Image:
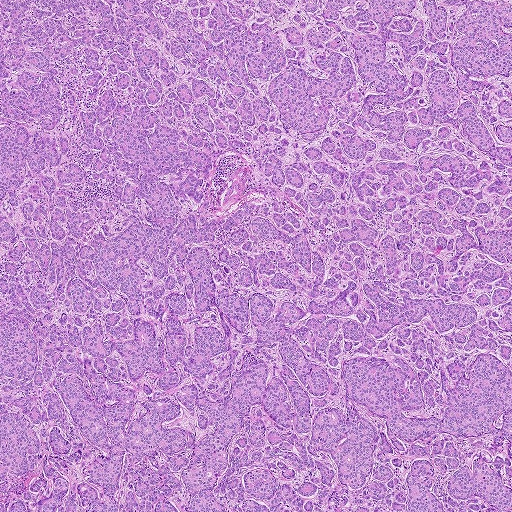
Lymph node section stained with H&E, from a whole-slide image of a breast-cancer sentinel node. Magnification about 2.5×, about 1.9 mm across the frame.
Question:
Show where the tumour is in this image.
Answer:
Metastatic tumour covers the whole field.
The annotated tumour makes up over 95% of the crop.